Question: 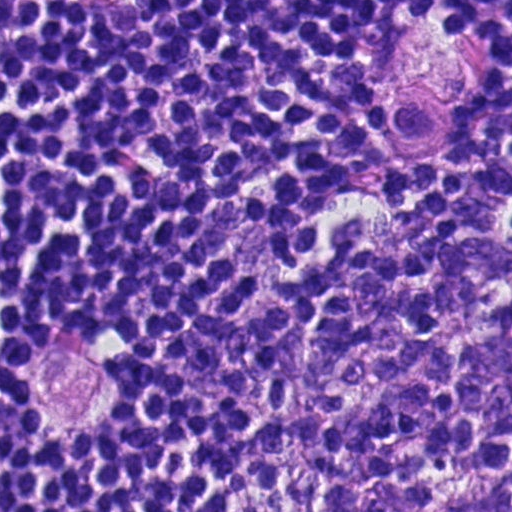
About what magnification does this crop show?

Choices:
 (A) about 20×
 (B) about 2.5×
 (C) about 40×
 (D) about 5×
 (E) about 10×

Answer: (C) about 40×
Lymph node section stained with H&E, from a whole-slide image of a breast-cancer sentinel node. Magnification about 40×, about 0.12 mm across the frame.
This field holds annotated metastatic tumour.
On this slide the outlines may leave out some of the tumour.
Boundaries of two metastatic tumour regions, simplified and listed clockwise, largest first: region 1: (45, 332), (89, 339), (126, 372), (112, 416), (0, 476), (0, 410), (12, 416), (37, 379); region 2: (444, 20), (479, 64), (474, 121), (430, 158), (384, 128), (393, 43).
The annotated tumour makes up about 5% of the crop.